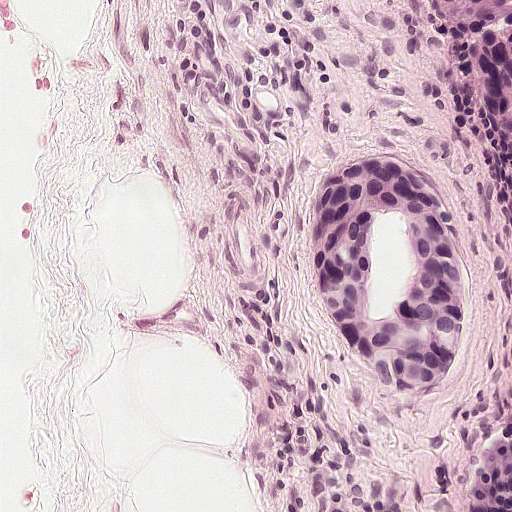
H&E-stained section of a sentinel lymph node (breast cancer), from a whole-slide image, viewed at about 20×: the field is about 0.25 mm across.
Boundaries of two metastatic tumour regions, simplified and listed clockwise, largest first: region 1: (362, 162), (423, 172), (464, 228), (474, 282), (470, 344), (451, 382), (422, 400), (391, 402), (328, 338), (316, 309), (308, 210), (320, 182); region 2: (412, 0), (511, 0), (511, 176), (458, 94).
Region 1 encloses a non-tumour hole of about 15% of its area.
Tumour covers about 15% of the frame.